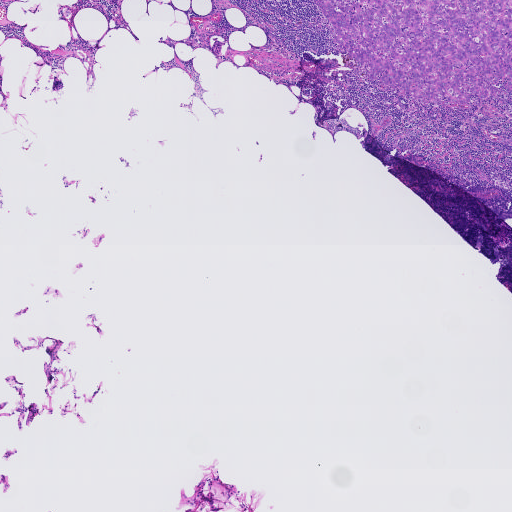
A 1.9-mm field of an H&E-stained sentinel lymph node from a breast-cancer patient (whole-slide image), shown at about 2.5×.
Metastatic tumour outline, simplified to 18 points and listed clockwise in crop pixels (x, y): (511, 0), (511, 88), (505, 86), (507, 77), (490, 83), (498, 88), (495, 94), (481, 99), (474, 94), (468, 105), (421, 103), (401, 88), (369, 80), (369, 64), (360, 63), (333, 42), (328, 19), (314, 1).
About 5% of this field is tumour.